A 1-mm field of an H&E-stained sentinel lymph node from a breast-cancer patient (whole-slide image), shown at about 5×.
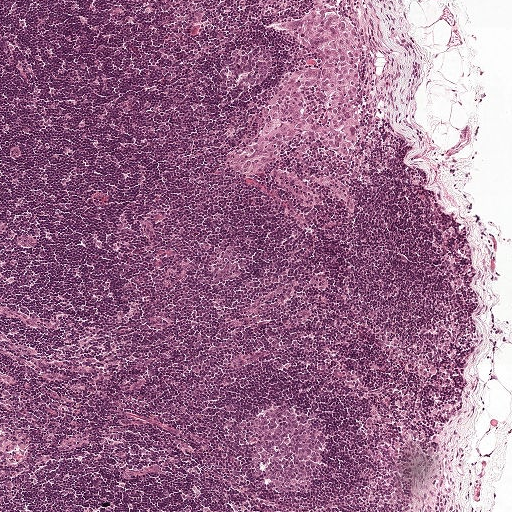
Metastatic tumour outline, simplified to 18 points and listed clockwise in crop pixels (x, y): (318, 6), (342, 12), (362, 33), (366, 138), (359, 149), (336, 155), (303, 132), (269, 169), (256, 176), (245, 176), (228, 166), (226, 158), (258, 134), (286, 79), (299, 70), (321, 65), (312, 47), (278, 23).
Tumour covers about 5% of the frame.